Question: 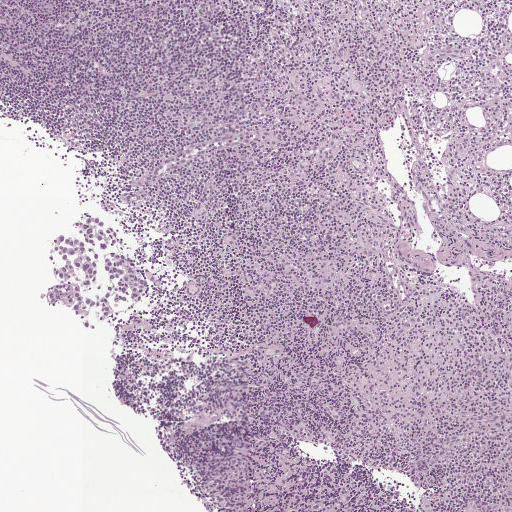
A 1-mm field of an H&E-stained sentinel lymph node from a breast-cancer patient (whole-slide image), shown at about 5×.
Roughly what share of this field is metastatic tumour?

Choices:
 (A) about 5% or less
 (B) about 10% to 20%
 (C) about 50% or more
 (D) none: no tumour is outlined
 (E) about 25% to 45%

Answer: (A) about 5% or less
About 5% of the field is tumour.
The outlined metastatic tumour's edge, as a closed clockwise path of 15 points: (87, 215), (106, 224), (148, 283), (148, 294), (134, 312), (96, 331), (75, 326), (67, 319), (64, 308), (42, 304), (48, 282), (47, 249), (52, 238), (70, 228), (76, 220).